A 0.12-mm field of an H&E-stained sentinel lymph node from a breast-cancer patient (whole-slide image), shown at about 40×.
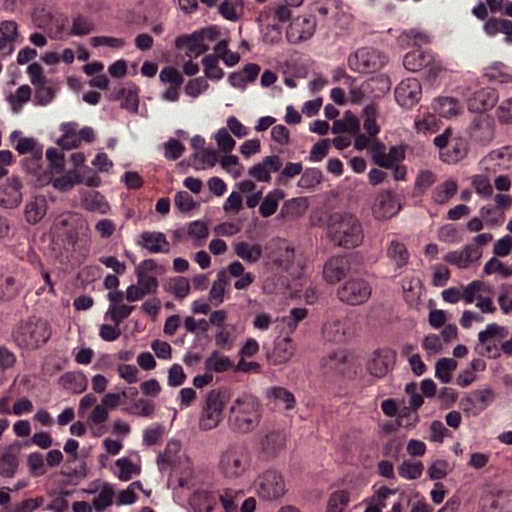
This field holds annotated metastatic tumour.
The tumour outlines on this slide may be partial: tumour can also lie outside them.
Outlines of three tumour regions, largest first (closed clockwise paths, crop pixels): region 1: (354, 153), (388, 155), (416, 187), (426, 376), (400, 442), (368, 511), (145, 511), (186, 350), (286, 189); region 2: (40, 147), (114, 188), (114, 291), (102, 325), (93, 397), (2, 418), (0, 161); region 3: (476, 461), (511, 462), (511, 511), (449, 511), (460, 495), (469, 472), (471, 472).
The annotated tumour makes up about 40% of the crop.